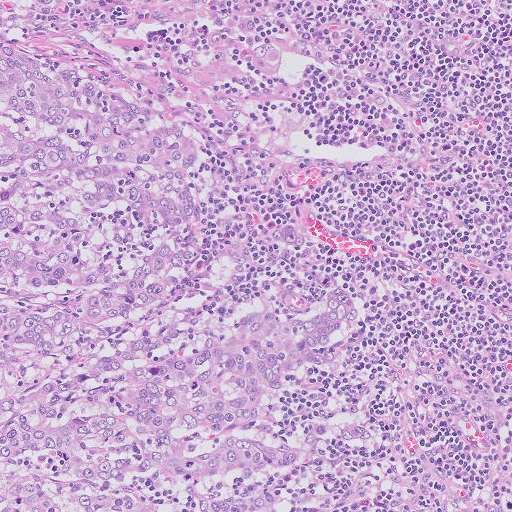
This is a crop of a whole-slide image: an H&E-stained breast-cancer sentinel lymph node section at roughly 10× magnification (the crop spans about 0.51 mm).
One metastatic tumour region; its boundary, reduced to 9 corners and listed clockwise: (0, 0), (142, 0), (208, 16), (271, 60), (296, 143), (313, 306), (377, 441), (373, 511), (0, 511).
The annotated tumour makes up about 60% of the crop.